Image:
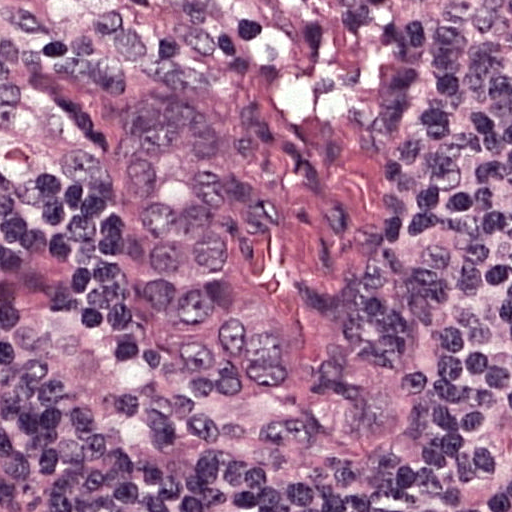
This is a crop of a whole-slide image: an H&E-stained breast-cancer sentinel lymph node section at roughly 40× magnification (the crop spans about 0.12 mm).
Question:
Where is the metastatic tumour in this field? Give each region's outline as (x, y) pixel points.
Answer:
Metastatic tumour outline, simplified to 13 points and listed clockwise in crop pixels (x, y): (154, 75), (234, 91), (261, 135), (240, 261), (324, 308), (376, 353), (410, 408), (391, 449), (322, 432), (260, 400), (162, 381), (114, 248), (116, 100).
About 20% of this field is tumour.